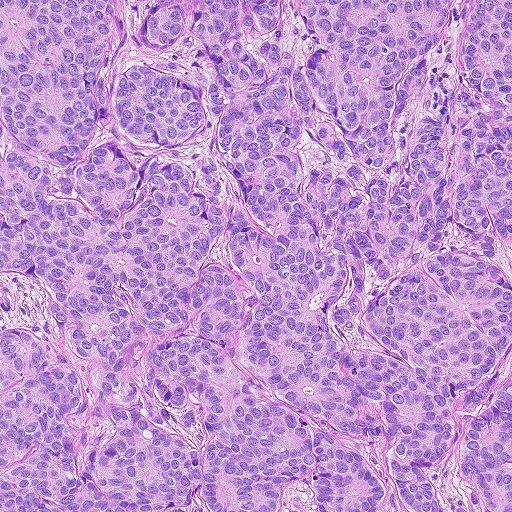
This is a crop of a whole-slide image: an H&E-stained breast-cancer sentinel lymph node section at roughly 10× magnification (the crop spans about 0.46 mm).
Metastatic tumour covers the whole field.
Over 95% of this field is tumour.